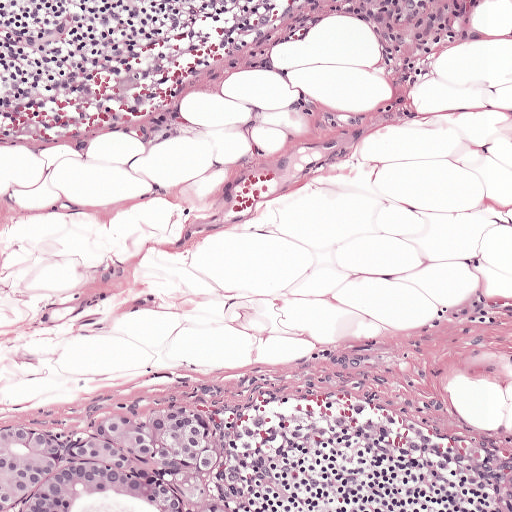
A 0.5-mm field of an H&E-stained sentinel lymph node from a breast-cancer patient (whole-slide image), shown at about 10×.
The outlined metastatic tumour's edge, as a closed clockwise path of 8 points: (147, 404), (196, 413), (234, 450), (229, 468), (242, 491), (279, 511), (0, 511), (0, 425).
Tumour covers about 10% of the frame.